Lymph node section stained with H&E, from a whole-slide image of a breast-cancer sentinel node. Magnification about 2.5×, about 2.0 mm across the frame.
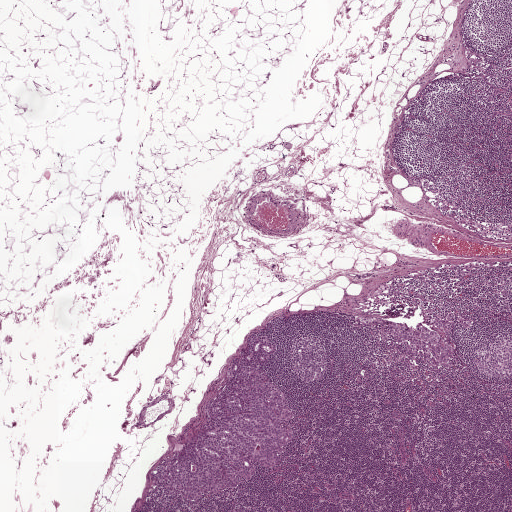
Two metastatic tumour regions, each outlined as a closed clockwise path in crop pixels (x, y), largest first: region 1: (264, 335), (277, 345), (268, 364), (261, 366), (285, 389), (294, 412), (293, 439), (284, 461), (271, 469), (251, 460), (257, 473), (250, 481), (202, 500), (193, 503), (165, 496), (152, 502), (146, 493), (152, 470), (186, 451), (206, 421), (207, 403), (219, 395), (230, 362), (252, 336); region 2: (451, 311), (458, 315), (460, 311), (470, 320), (468, 322), (469, 329), (460, 326), (454, 320), (451, 338), (453, 366), (444, 368), (418, 359), (409, 361), (400, 345), (383, 341), (372, 329), (356, 320), (359, 316), (376, 316), (404, 322), (412, 327), (420, 322), (446, 338), (434, 319).
About 5% of the image area is annotated as tumour.